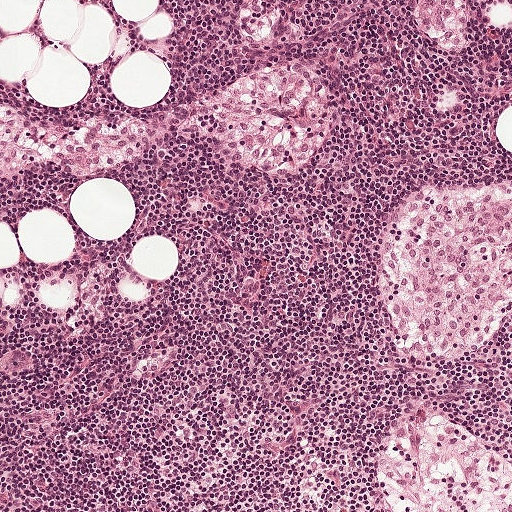
H&E-stained section of a sentinel lymph node (breast cancer), from a whole-slide image, viewed at about 10×: the field is about 0.5 mm across.
Question: Is there metastatic carcinoma in this field?
Answer: No, this field holds no outlined metastasis.